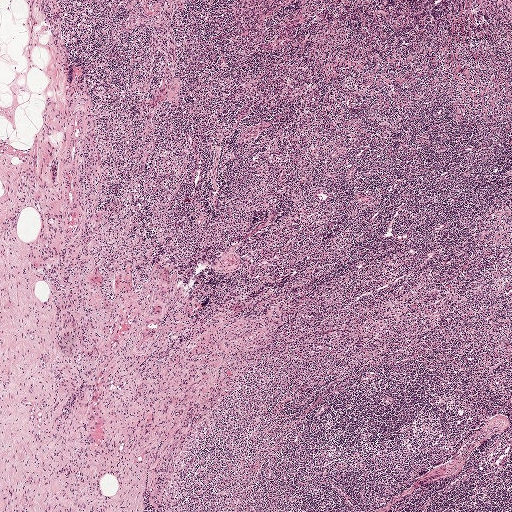
A 2.0-mm field of an H&E-stained sentinel lymph node from a breast-cancer patient (whole-slide image), shown at about 2.5×.
Question: Does this lymph node field contain metastatic tumour?
Answer: No. No metastatic tumour is outlined in this field.